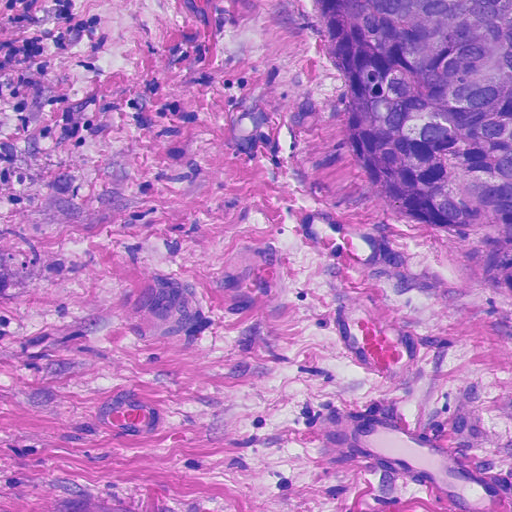
This is a crop of a whole-slide image: an H&E-stained breast-cancer sentinel lymph node section at roughly 20× magnification (the crop spans about 0.23 mm).
Question: Show where the tumour is in this image.
Answer: Outlines of three tumour regions, largest first (closed clockwise paths, crop pixels): region 1: (298, 0), (511, 0), (511, 325), (441, 242), (371, 188), (343, 138), (340, 90); region 2: (62, 496), (98, 496), (134, 508), (142, 511), (50, 511); region 3: (0, 268), (11, 277), (6, 292), (0, 295).
The annotated tumour makes up about 15% of the crop.